Question: 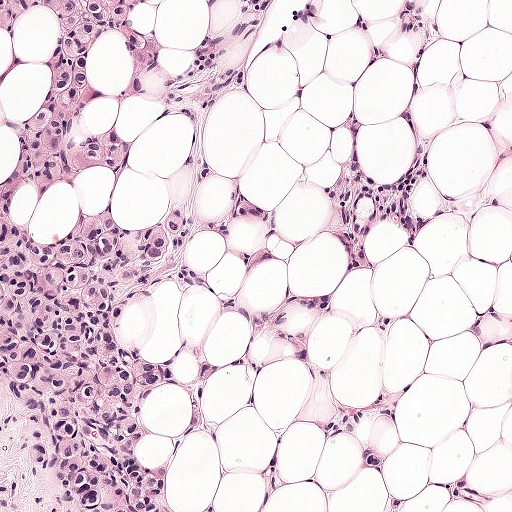
A 0.5-mm field of an H&E-stained sentinel lymph node from a breast-cancer patient (whole-slide image), shown at about 10×.
About how much of this crop is taken up by metastatic carcinoma?

Choices:
 (A) about 5% or less
 (B) about 25% to 45%
 (C) none: no tumour is outlined
 (D) about 50% or more
 (E) about 10% to 20%

Answer: (B) about 25% to 45%
Outlines of four tumour regions, largest first (closed clockwise paths, crop pixels): region 1: (0, 0), (122, 0), (148, 33), (151, 89), (86, 102), (98, 134), (134, 141), (115, 180), (140, 224), (178, 160), (154, 109), (211, 0), (266, 0), (260, 38), (324, 0), (204, 108), (191, 200), (210, 212), (242, 180), (271, 215), (270, 266), (213, 262), (205, 292), (157, 280), (103, 308), (150, 362), (211, 362), (191, 384), (146, 380), (130, 443), (176, 506), (220, 511), (84, 511), (0, 428), (0, 176), (59, 21), (24, 11), (0, 32); region 2: (295, 285), (332, 288), (331, 303), (314, 336), (314, 347), (324, 363), (327, 394), (334, 403), (342, 404), (358, 398), (382, 380), (399, 383), (402, 408), (382, 456), (393, 494), (406, 501), (404, 511), (386, 511), (386, 482), (376, 471), (358, 466), (351, 434), (339, 428), (291, 424), (302, 394), (302, 371), (280, 365), (242, 370), (228, 363), (227, 352), (239, 334), (239, 324), (236, 315), (214, 302), (216, 295), (232, 293), (258, 307), (270, 308); region 3: (404, 100), (411, 126), (428, 132), (436, 142), (432, 170), (414, 199), (413, 208), (446, 208), (424, 221), (410, 251), (400, 249), (396, 227), (375, 218), (361, 231), (367, 269), (345, 267), (340, 243), (322, 232), (327, 206), (318, 190), (319, 184), (332, 176), (344, 158), (344, 143), (342, 134), (323, 125), (353, 106), (360, 127), (360, 167), (373, 177), (391, 177), (407, 161), (406, 138), (392, 117), (394, 108); region 4: (389, 0), (429, 0), (429, 37), (425, 44), (421, 45), (406, 40), (390, 29), (387, 22).
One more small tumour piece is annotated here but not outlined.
About 40% of the field is tumour.